Image:
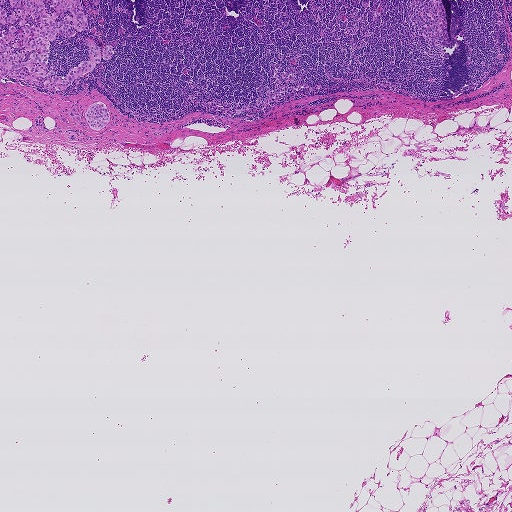
H&E-stained section of a sentinel lymph node (breast cancer), from a whole-slide image, viewed at about 2.5×: the field is about 1.9 mm across.
Question:
Is there metastatic carcinoma in this field?
Answer:
Yes.
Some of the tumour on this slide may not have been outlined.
Boundaries of two metastatic tumour regions, simplified and listed clockwise, largest first: region 1: (0, 0), (80, 0), (88, 25), (80, 31), (69, 26), (75, 33), (56, 35), (49, 41), (48, 74), (39, 79), (63, 78), (89, 59), (84, 40), (93, 40), (102, 52), (106, 45), (113, 50), (109, 59), (102, 54), (101, 62), (61, 91), (0, 77); region 2: (100, 101), (103, 103), (108, 109), (109, 121), (98, 131), (94, 131), (90, 129), (84, 114), (91, 104).
About 5% of the image area is annotated as tumour.